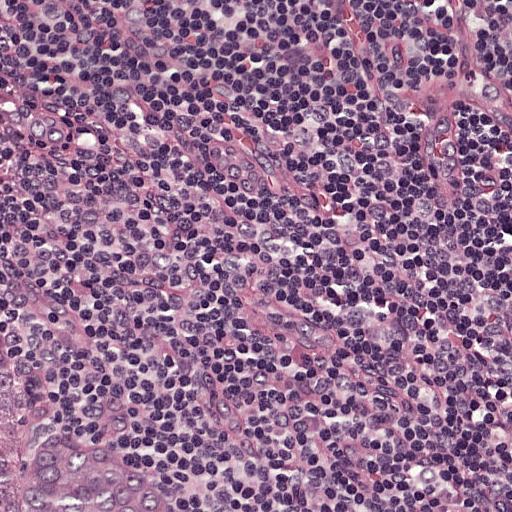
H&E-stained section of a sentinel lymph node (breast cancer), from a whole-slide image, viewed at about 20×: the field is about 0.25 mm across.
The outlined metastatic tumour's edge, as a closed clockwise path of 6 points: (0, 285), (22, 310), (48, 384), (87, 431), (175, 511), (0, 511).
The annotated tumour makes up about 5% of the crop.